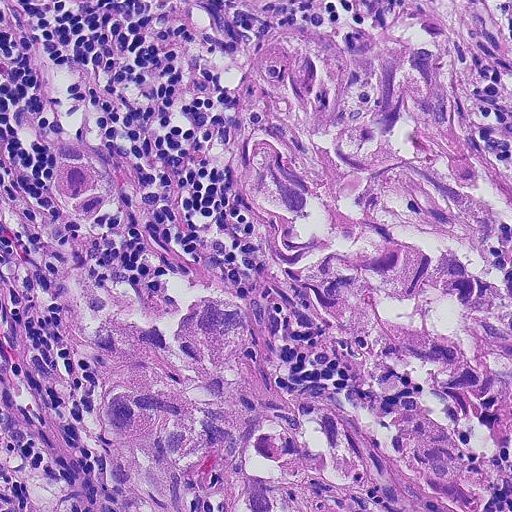
H&E-stained section of a sentinel lymph node (breast cancer), from a whole-slide image, viewed at about 20×: the field is about 0.23 mm across.
One metastatic tumour region; its boundary, reduced to 22 corners and listed clockwise: (212, 0), (511, 0), (511, 484), (487, 511), (410, 511), (348, 485), (304, 486), (308, 511), (152, 511), (140, 496), (36, 250), (0, 238), (0, 147), (44, 192), (53, 132), (131, 152), (164, 238), (238, 279), (269, 360), (388, 417), (298, 300), (222, 142).
Tumour covers about 70% of the frame.